Lymph node section stained with H&E, from a whole-slide image of a breast-cancer sentinel node. Magnification about 5×, about 1 mm across the frame.
Question: 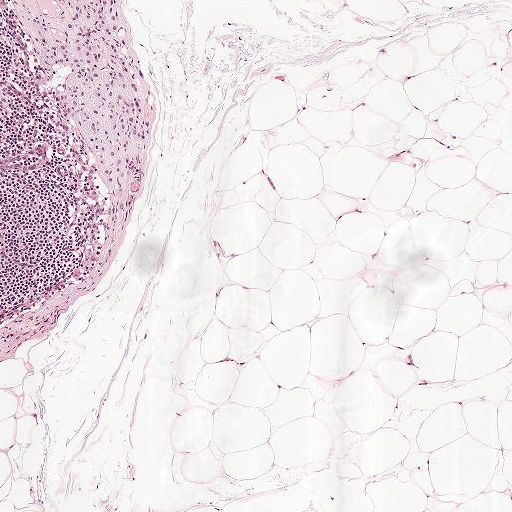
Roughly what share of this field is metastatic tumour?

Choices:
 (A) about 5% or less
 (B) about 10% to 20%
 (C) about 25% to 45%
 (D) about 50% or more
 (E) none: no tumour is outlined

Answer: (A) about 5% or less
About 5% of the field is tumour.
Tumour region outline (a closed clockwise path, crop pixels): (54, 0), (118, 0), (117, 32), (134, 53), (137, 88), (149, 126), (142, 143), (127, 143), (129, 169), (121, 212), (116, 216), (101, 180), (84, 180), (85, 169), (98, 162), (97, 146), (67, 102), (70, 71), (53, 48), (63, 34), (58, 23), (64, 11).